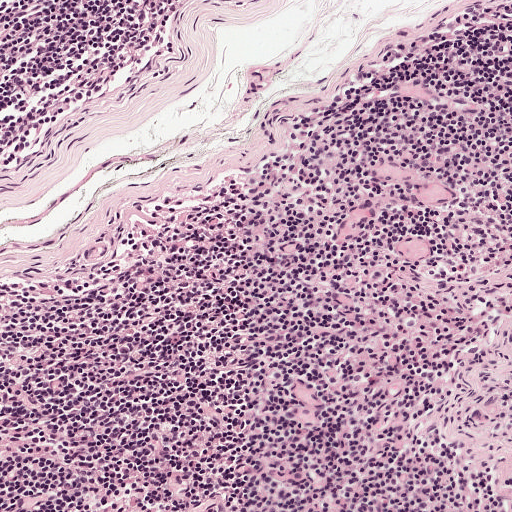
A 0.5-mm field of an H&E-stained sentinel lymph node from a breast-cancer patient (whole-slide image), shown at about 10×.